Image:
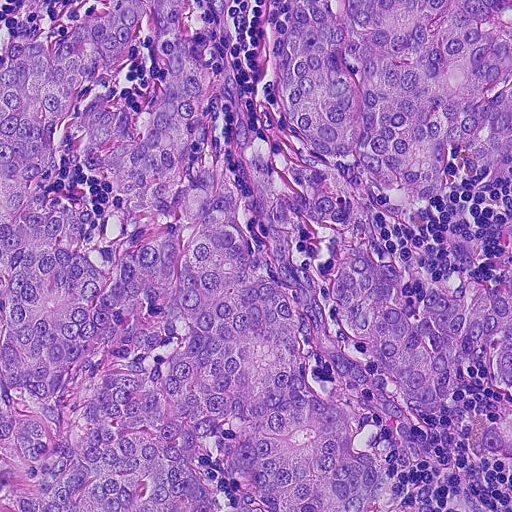
A 0.23-mm field of an H&E-stained sentinel lymph node from a breast-cancer patient (whole-slide image), shown at about 20×.
Question:
Which parts of this field are metastatic tumour? Answer with the outline of each region, in pixels.
Answer:
Two metastatic tumour regions, each outlined as a closed clockwise path in crop pixels (x, y), largest first: region 1: (195, 0), (200, 176), (264, 263), (265, 194), (322, 196), (274, 0), (511, 0), (511, 178), (358, 168), (388, 259), (511, 273), (511, 386), (465, 360), (420, 460), (381, 445), (385, 511), (261, 511), (240, 420), (187, 460), (215, 498), (0, 511), (0, 51); region 2: (511, 416), (511, 471), (494, 454), (474, 441), (484, 424), (500, 417).
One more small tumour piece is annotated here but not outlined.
Tumour covers about 80% of the frame.